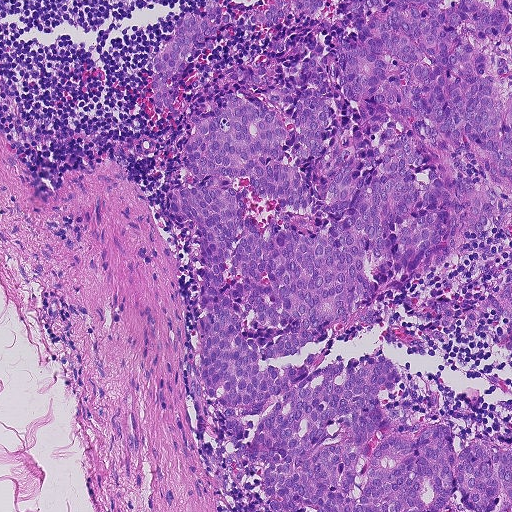
A 0.46-mm field of an H&E-stained sentinel lymph node from a breast-cancer patient (whole-slide image), shown at about 10×.
Question: Show where the tumour is in this image.
Answer: Metastatic tumour outline, simplified to 18 points and listed clockwise in crop pixels (x, y): (206, 0), (511, 0), (511, 511), (281, 511), (269, 510), (260, 476), (220, 467), (222, 416), (189, 380), (189, 226), (160, 207), (190, 173), (179, 156), (181, 121), (151, 106), (150, 72), (186, 11), (200, 16).
The annotated tumour makes up about 60% of the crop.